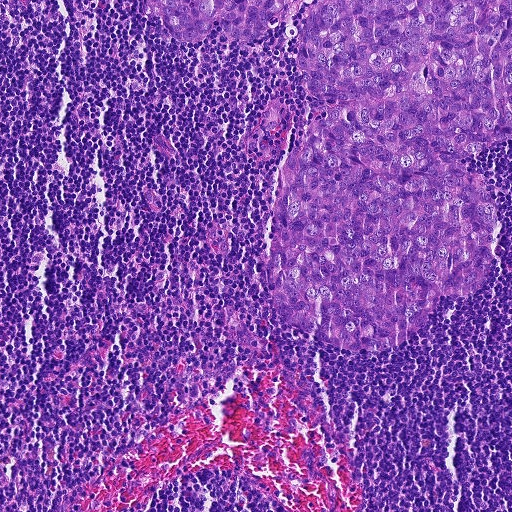
Lymph node section stained with H&E, from a whole-slide image of a breast-cancer sentinel node. Magnification about 10×, about 0.46 mm across the frame.
Question: Is any metastatic breast cancer visible in this crop?
Answer: Yes.
Two metastatic tumour regions, each outlined as a closed clockwise path in crop pixels (x, y), largest first: region 1: (511, 0), (511, 136), (458, 164), (486, 180), (502, 226), (497, 258), (478, 294), (442, 298), (414, 337), (385, 352), (292, 328), (268, 287), (270, 220), (306, 131), (296, 51), (313, 6); region 2: (150, 0), (293, 0), (287, 14), (250, 45), (235, 41), (222, 31), (218, 21), (209, 35), (194, 42), (178, 40).
About 30% of this field is tumour.